Question: 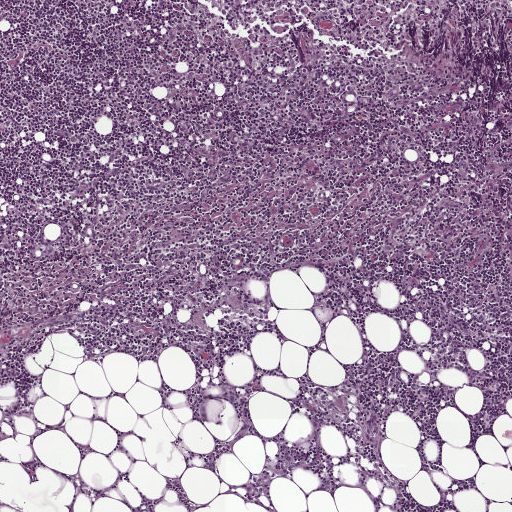
Which magnification is this H&E lymph node field most likely shown at?

Choices:
 (A) about 5×
 (B) about 40×
 (C) about 20×
 (D) about 10×
 (E) about 2.5×

Answer: (A) about 5×
This is a crop of a whole-slide image: an H&E-stained breast-cancer sentinel lymph node section at roughly 5× magnification (the crop spans about 1 mm).